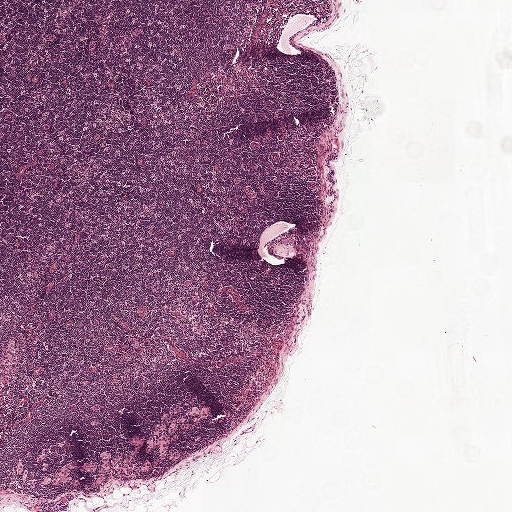
A 2.0-mm field of an H&E-stained sentinel lymph node from a breast-cancer patient (whole-slide image), shown at about 2.5×.
Question: Where is the metastatic tumour in this field? Give each region's outline as (x, y) pixel points.
Answer: Six metastatic tumour regions, each outlined as a closed clockwise path in crop pixels (x, y), largest first: region 1: (135, 434), (142, 438), (143, 441), (141, 447), (131, 456), (132, 460), (136, 460), (140, 466), (144, 459), (155, 463), (152, 470), (140, 472), (136, 477), (127, 481), (122, 480), (115, 473), (108, 472), (99, 487), (87, 490), (82, 489), (83, 487), (85, 484), (93, 482), (92, 474), (78, 470), (80, 465), (95, 460), (98, 466), (100, 465), (99, 453), (102, 450), (108, 451), (111, 457), (121, 453), (122, 457), (118, 461), (123, 460), (132, 449), (130, 439); region 2: (204, 405), (210, 408), (210, 415), (200, 423), (188, 419), (187, 429), (180, 428), (178, 424), (175, 430), (176, 441), (169, 441), (164, 454), (157, 453), (157, 445), (148, 452), (145, 445), (153, 429), (159, 422), (160, 417), (173, 406), (180, 406), (183, 409), (195, 406), (199, 408); region 3: (70, 460), (74, 460), (74, 466), (69, 471), (68, 476), (72, 479), (79, 481), (78, 484), (72, 485), (68, 482), (62, 484), (42, 484), (41, 480), (43, 476), (53, 474), (55, 468); region 4: (40, 453), (45, 454), (47, 455), (47, 456), (45, 459), (45, 461), (46, 462), (48, 464), (48, 466), (48, 470), (45, 471), (40, 471), (40, 467), (40, 464), (35, 460), (35, 458), (36, 455); region 5: (28, 451), (30, 453), (30, 456), (24, 458), (21, 463), (20, 466), (23, 467), (26, 469), (27, 470), (28, 470), (28, 473), (26, 477), (23, 478), (21, 478), (19, 474), (16, 472), (17, 463), (18, 461), (24, 456), (26, 453); region 6: (234, 404), (239, 404), (239, 408), (235, 412), (230, 413), (229, 416), (227, 417), (225, 417), (224, 413), (225, 411), (230, 408).
Under 5% of the image area is annotated as tumour.